Question: 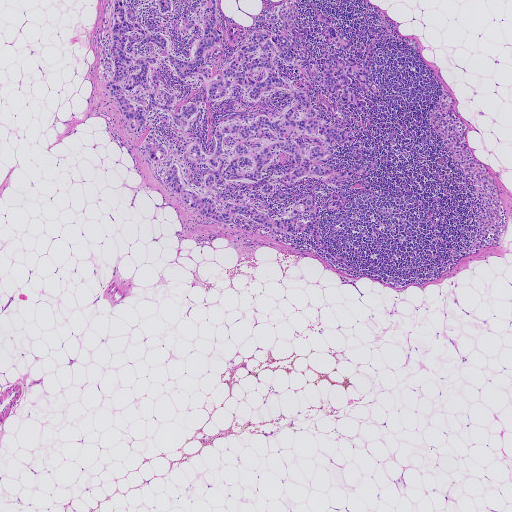
A 1.9-mm field of an H&E-stained sentinel lymph node from a breast-cancer patient (whole-slide image), shown at about 2.5×.
Roughly what share of this field is metastatic tumour?

Choices:
 (A) about 5% or less
 (B) about 10% to 20%
 (C) about 50% or more
 (D) none: no tumour is outlined
 (E) about 25% to 45%

Answer: (B) about 10% to 20%
Outlines of two tumour regions, largest first (closed clockwise paths, crop pixels): region 1: (114, 0), (217, 0), (213, 76), (258, 30), (287, 37), (302, 65), (334, 54), (372, 76), (380, 97), (349, 79), (376, 105), (361, 110), (314, 67), (303, 68), (274, 60), (315, 118), (352, 129), (330, 146), (296, 132), (304, 156), (323, 145), (318, 165), (366, 176), (216, 189), (275, 219), (311, 193), (321, 236), (351, 267), (307, 233), (231, 221), (168, 188), (173, 161), (144, 145), (150, 134), (184, 153), (166, 115), (152, 110), (137, 134), (105, 88); region 2: (331, 27), (335, 30), (339, 37), (351, 40), (351, 45), (346, 51), (338, 49), (333, 42), (325, 37), (327, 28).
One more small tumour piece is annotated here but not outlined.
About 15% of the field is tumour.